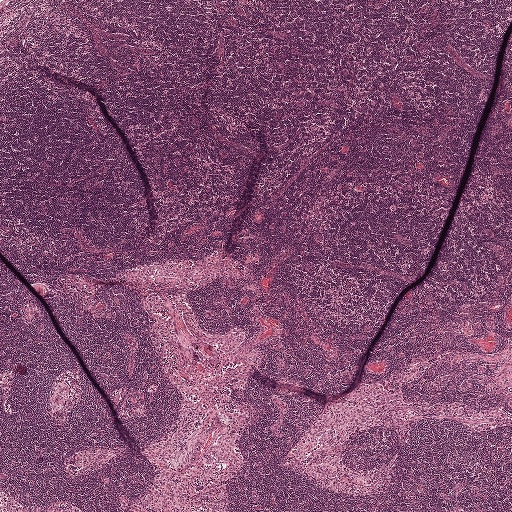
Lymph node section stained with H&E, from a whole-slide image of a breast-cancer sentinel node. Magnification about 2.5×, about 2.0 mm across the frame.
Question: Is any metastatic breast cancer visible in this crop?
Answer: No: no metastatic tumour is outlined anywhere in this field.